Image:
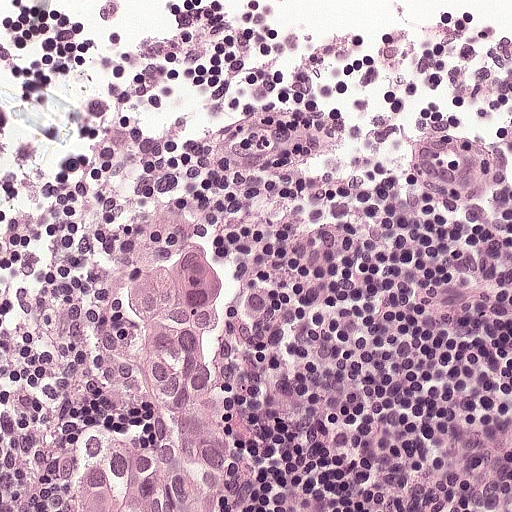
This is a crop of a whole-slide image: an H&E-stained breast-cancer sentinel lymph node section at roughly 20× magnification (the crop spans about 0.25 mm).
Question:
Where is the metastatic tumour in this field?
Answer:
One metastatic tumour region; its boundary, reduced to 12 corners and listed clockwise: (188, 236), (220, 250), (230, 276), (228, 302), (208, 340), (224, 454), (223, 511), (72, 511), (88, 406), (112, 388), (104, 324), (115, 274).
Tumour covers about 10% of the frame.

Image:
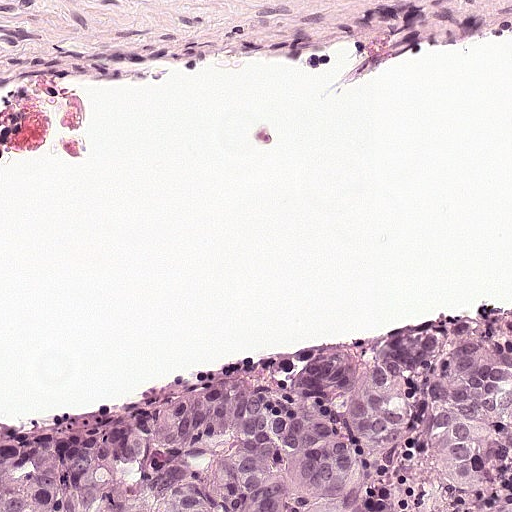
This is a crop of a whole-slide image: an H&E-stained breast-cancer sentinel lymph node section at roughly 20× magnification (the crop spans about 0.25 mm).
Question:
Where is the metastatic tumour in this field?
Answer:
The outlined metastatic tumour's edge, as a closed clockwise path of 8 points: (371, 324), (511, 330), (511, 511), (0, 511), (0, 458), (66, 448), (232, 356), (290, 352).
The annotated tumour makes up about 25% of the crop.

Image:
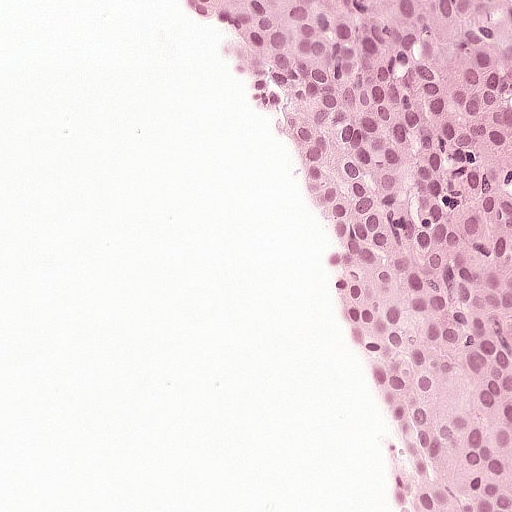
Lymph node section stained with H&E, from a whole-slide image of a breast-cancer sentinel node. Magnification about 20×, about 0.25 mm across the frame.
Question:
Where is the metastatic tumour in this field?
Answer:
Metastatic tumour outline, simplified to 9 points and listed clockwise in crop pixels (x, y): (180, 0), (511, 0), (511, 511), (408, 511), (397, 419), (312, 208), (294, 123), (272, 86), (223, 54).
About 35% of this field is tumour.

Image:
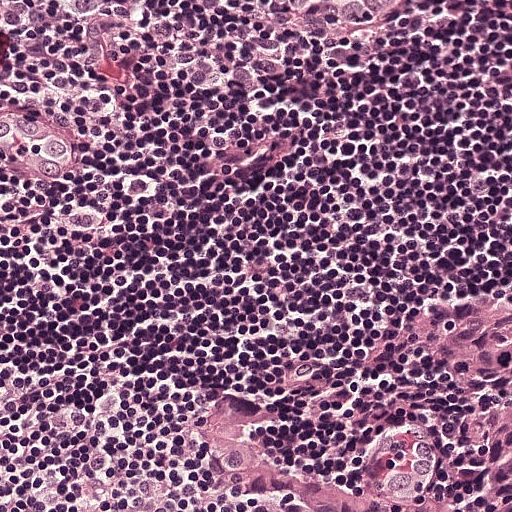
A 0.25-mm field of an H&E-stained sentinel lymph node from a breast-cancer patient (whole-slide image), shown at about 20×.
Question:
Where is the metastatic tumour in this field?
Answer:
The outlined metastatic tumour's edge, as a closed clockwise path of 15 points: (510, 288), (511, 511), (237, 511), (224, 485), (171, 462), (185, 399), (222, 396), (238, 407), (249, 444), (292, 471), (322, 476), (365, 390), (371, 336), (385, 321), (462, 290).
About 15% of this field is tumour.